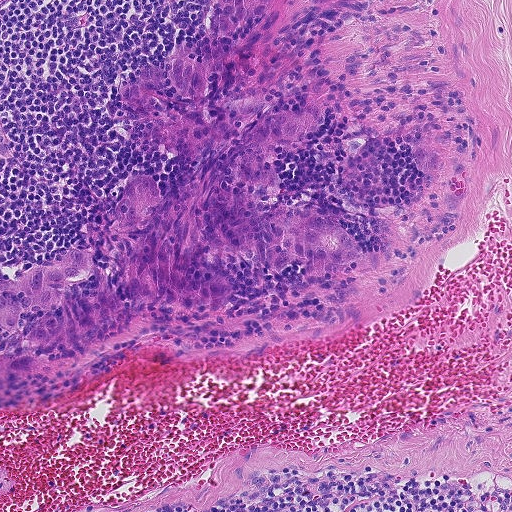
H&E-stained section of a sentinel lymph node (breast cancer), from a whole-slide image, viewed at about 10×: the field is about 0.46 mm across.
Question: Describe where the metastatic carcinoma lies in this crop.
Answer: Two metastatic tumour regions, each outlined as a closed clockwise path in crop pixels (x, y), largest first: region 1: (292, 0), (297, 18), (278, 53), (300, 65), (226, 106), (236, 142), (267, 114), (325, 107), (272, 181), (244, 187), (242, 212), (297, 209), (363, 248), (294, 269), (198, 247), (238, 300), (142, 303), (106, 286), (122, 307), (35, 353), (86, 350), (78, 362), (0, 389), (0, 284), (133, 237), (110, 226), (138, 172), (166, 198), (209, 146), (158, 147), (166, 118), (118, 88), (152, 64), (163, 99), (192, 102), (168, 60), (222, 50), (264, 13), (213, 41), (211, 6); region 2: (418, 143), (442, 156), (444, 162), (442, 174), (436, 177), (424, 174), (420, 170), (413, 152), (414, 145).
About 20% of this field is tumour.